Lymph node section stained with H&E, from a whole-slide image of a breast-cancer sentinel node. Magnification about 2.5×, about 1.9 mm across the frame.
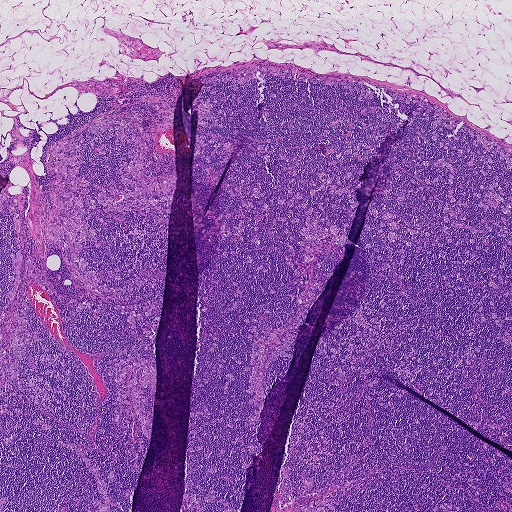
This field holds annotated metastatic tumour.
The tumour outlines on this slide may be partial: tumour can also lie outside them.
Outlines of two tumour regions, largest first (closed clockwise paths, crop pixels): region 1: (255, 62), (423, 96), (509, 147), (511, 454), (398, 383), (511, 458), (511, 511), (269, 511), (378, 164), (292, 359), (265, 373), (240, 510), (179, 511), (198, 275), (220, 225), (191, 179), (196, 79), (155, 144), (176, 159), (167, 238), (126, 211), (84, 253), (162, 308), (132, 511), (85, 511), (95, 480), (51, 431), (0, 447), (17, 246), (0, 193), (18, 194), (55, 289), (81, 290), (43, 228), (52, 149), (79, 127), (121, 112), (147, 127), (185, 81); region 2: (0, 496), (5, 496), (9, 500), (8, 511), (0, 511).
The annotated tumour makes up about 65% of the crop.